Image:
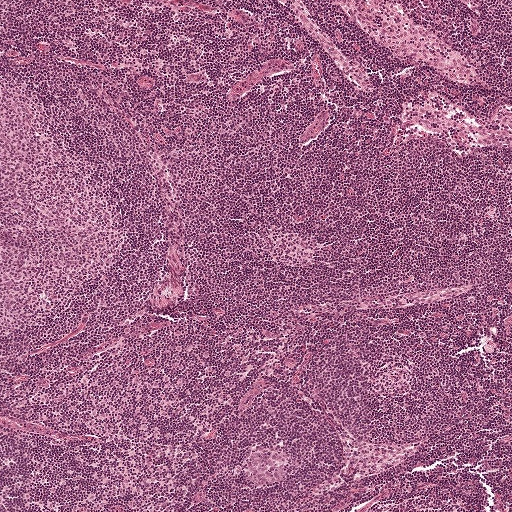
This is a crop of a whole-slide image: an H&E-stained breast-cancer sentinel lymph node section at roughly 5× magnification (the crop spans about 1 mm).
Question:
Is there metastatic carcinoma in this field?
Answer:
No. No metastatic tumour is outlined in this field.